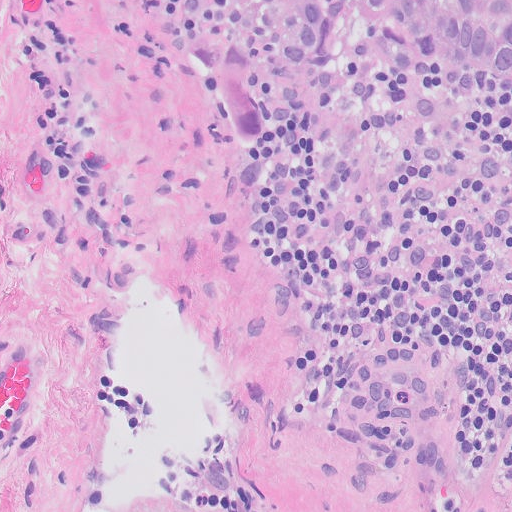
H&E-stained section of a sentinel lymph node (breast cancer), from a whole-slide image, viewed at about 20×: the field is about 0.26 mm across.
Question: Where is the metastatic tumour in this field? Give each region's outline as (x, y) pixel points.
Answer: One metastatic tumour region; its boundary, reduced to 18 corners and listed clockwise: (238, 0), (511, 0), (511, 91), (480, 92), (400, 62), (370, 57), (344, 64), (330, 87), (304, 96), (280, 84), (264, 105), (269, 133), (255, 157), (228, 146), (199, 94), (214, 70), (238, 58), (264, 56).
The annotated tumour makes up about 10% of the crop.